Question: 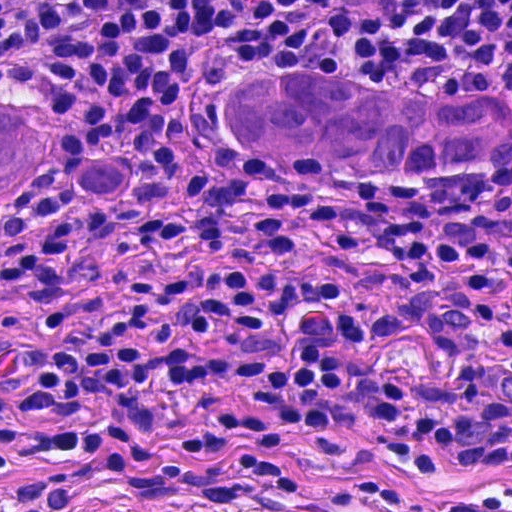
About what magnification does this crop show?

Choices:
 (A) about 5×
 (B) about 10×
 (C) about 40×
 (D) about 2.5×
 (E) about 20×

Answer: (C) about 40×
H&E-stained section of a sentinel lymph node (breast cancer), from a whole-slide image, viewed at about 40×: the field is about 0.12 mm across.
The outlined metastatic tumour's edge, as a closed clockwise path of 15 points: (282, 52), (373, 74), (468, 83), (511, 105), (511, 156), (479, 185), (296, 192), (212, 151), (203, 124), (54, 126), (2, 205), (2, 86), (72, 110), (163, 117), (210, 110).
About 15% of this field is tumour.